Lymph node section stained with H&E, from a whole-slide image of a breast-cancer sentinel node. Magnification about 20×, about 0.23 mm across the frame.
Question: 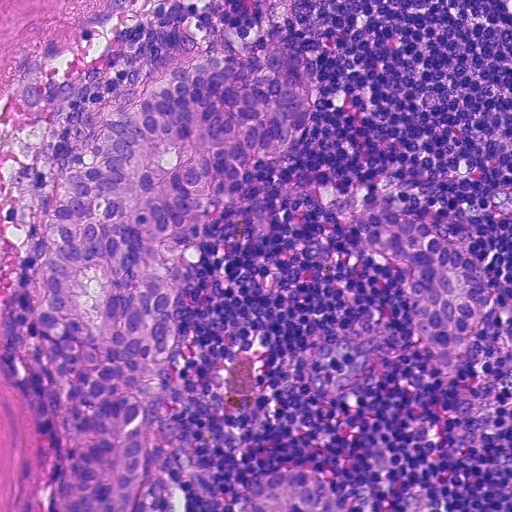
Roughly what share of this field is metastatic tumour?

Choices:
 (A) about 50% or more
 (B) about 10% to 20%
 (C) none: no tumour is outlined
 (D) about 5% or less
 (E) about 25% to 45%

Answer: (E) about 25% to 45%
About 30% of the field is tumour.
Three metastatic tumour regions, each outlined as a closed clockwise path in crop pixels (x, y), largest first: region 1: (258, 44), (310, 58), (322, 108), (312, 132), (294, 151), (219, 180), (173, 245), (194, 264), (168, 310), (176, 334), (143, 406), (150, 460), (134, 511), (64, 511), (36, 282), (62, 174), (114, 112), (158, 81); region 2: (376, 187), (392, 209), (410, 214), (472, 252), (488, 284), (490, 302), (460, 370), (442, 374), (432, 349), (408, 320), (406, 265), (372, 254), (352, 222), (336, 221), (326, 205), (338, 197); region 3: (269, 470), (314, 470), (332, 482), (341, 502), (341, 511), (237, 511), (246, 498), (250, 476).